Question: 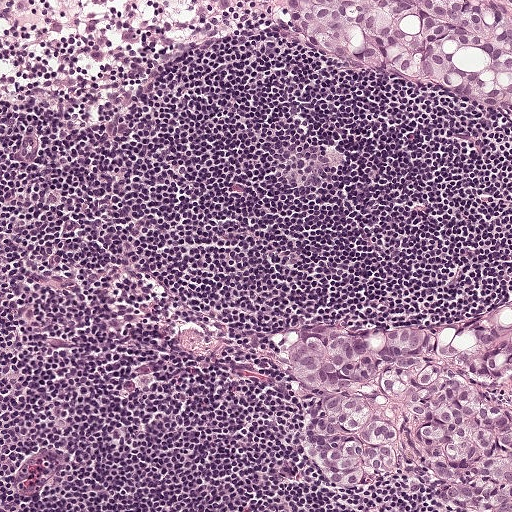
This is a crop of a whole-slide image: an H&E-stained breast-cancer sentinel lymph node section at roughly 10× magnification (the crop spans about 0.5 mm).
About how much of this crop is taken up by metastatic carcinoma?

Choices:
 (A) about 25% to 45%
 (B) none: no tumour is outlined
 (C) about 50% or more
 (D) about 10% to 20%
 (E) about 5% or less

Answer: (D) about 10% to 20%
About 20% of the field is tumour.
Boundaries of two metastatic tumour regions, simplified and listed clockwise, largest first: region 1: (511, 311), (511, 511), (456, 511), (414, 488), (342, 494), (324, 484), (307, 458), (305, 413), (289, 377), (288, 349), (298, 333), (450, 330); region 2: (296, 0), (472, 0), (495, 14), (511, 16), (511, 118), (467, 95), (414, 87), (346, 62), (302, 36), (290, 16).